Image:
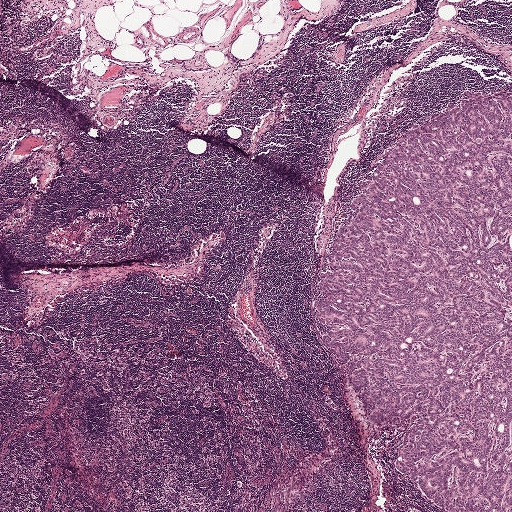
This is a crop of a whole-slide image: an H&E-stained breast-cancer sentinel lymph node section at roughly 2.5× magnification (the crop spans about 2.0 mm).
Question:
Where is the metastatic tumour in this field? Give each region's outline as (x, y) pixel points.
Answer:
Metastatic tumour outline, simplified to 12 points and listed clockwise in crop pixels (x, y): (465, 90), (511, 93), (511, 511), (449, 511), (397, 471), (394, 453), (416, 419), (368, 430), (315, 335), (312, 288), (357, 189), (397, 137).
About 25% of this field is tumour.